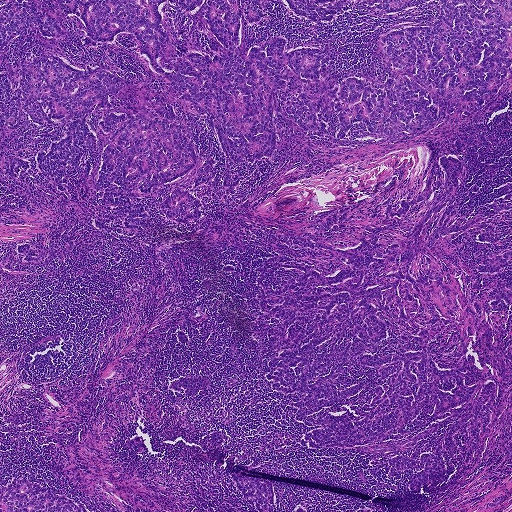
Lymph node section stained with H&E, from a whole-slide image of a breast-cancer sentinel node. Magnification about 2.5×, about 1.9 mm across the frame.
Question: Show where the tumour is in this image.
Answer: The eight largest tumour regions' boundaries, simplified and listed clockwise, largest first: region 1: (486, 128), (502, 140), (466, 150), (457, 194), (485, 190), (455, 216), (511, 182), (490, 222), (511, 228), (511, 458), (436, 499), (374, 460), (413, 435), (308, 448), (266, 379), (257, 266), (350, 266), (261, 231), (396, 204), (426, 166), (439, 189), (440, 156); region 2: (4, 0), (266, 0), (239, 42), (280, 34), (324, 48), (324, 79), (383, 80), (379, 41), (437, 0), (511, 0), (511, 86), (420, 135), (353, 123), (336, 139), (273, 113), (274, 152), (229, 161), (175, 107), (196, 163), (135, 192), (145, 228), (100, 196), (100, 143), (64, 184), (34, 162), (12, 180), (6, 157), (64, 128), (17, 106), (1, 130), (0, 73), (16, 104), (34, 57), (130, 79), (147, 57), (128, 35), (84, 46), (72, 14), (63, 37), (0, 46); region 3: (214, 156), (215, 162), (211, 182), (213, 187), (218, 190), (222, 186), (223, 170), (239, 175), (239, 181), (231, 194), (221, 199), (211, 196), (208, 186), (203, 184), (193, 189), (192, 194), (201, 200), (204, 205), (200, 209), (200, 214), (193, 222), (177, 224), (167, 219), (164, 215), (160, 205), (162, 200), (173, 189), (178, 187), (188, 188), (193, 184), (198, 169), (204, 160); region 4: (21, 477), (54, 493), (70, 497), (76, 503), (84, 505), (88, 511), (0, 511), (0, 490), (8, 478); region 5: (282, 0), (430, 0), (388, 14), (379, 15), (348, 7), (342, 11), (331, 23), (323, 23), (315, 23), (301, 17); region 6: (234, 473), (251, 475), (267, 480), (271, 483), (274, 493), (272, 511), (257, 511), (230, 480), (229, 474); region 7: (201, 376), (207, 377), (211, 382), (193, 396), (169, 390), (168, 384), (172, 379); region 8: (24, 244), (28, 244), (32, 248), (36, 248), (40, 251), (40, 258), (34, 261), (31, 261), (25, 259), (24, 255), (16, 250), (17, 247).
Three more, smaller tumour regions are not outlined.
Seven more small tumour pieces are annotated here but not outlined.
About 50% of the image area is annotated as tumour.